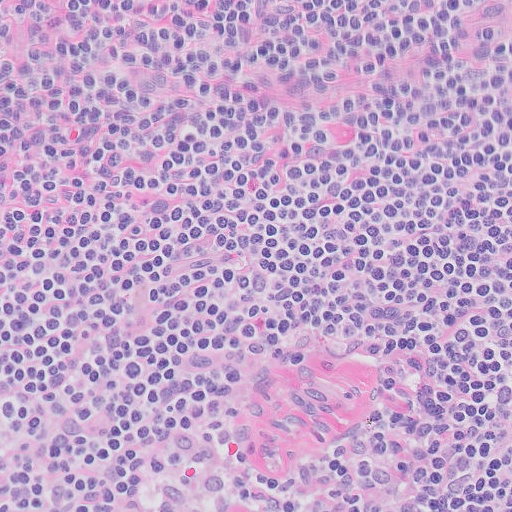
H&E-stained section of a sentinel lymph node (breast cancer), from a whole-slide image, viewed at about 20×: the field is about 0.26 mm across.